Question: 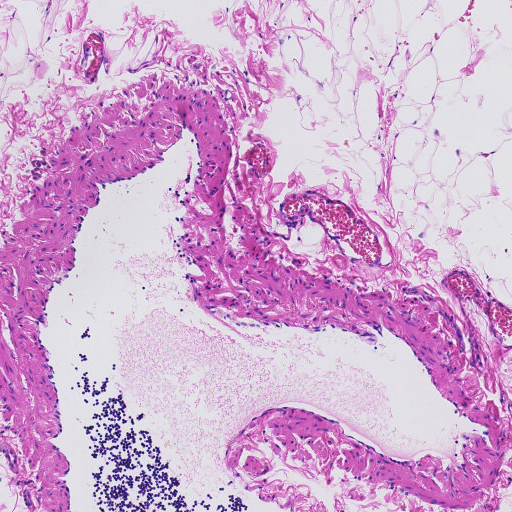
Which magnification is this H&E lymph node field most likely shown at?

Choices:
 (A) about 10×
 (B) about 2.5×
 (C) about 20×
 (D) about 5×
 (E) about 40×

Answer: (D) about 5×
Lymph node section stained with H&E, from a whole-slide image of a breast-cancer sentinel node. Magnification about 5×, about 0.93 mm across the frame.